Question: 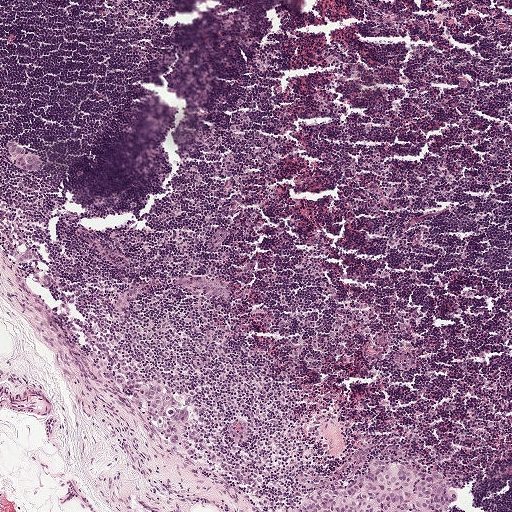
A 1-mm field of an H&E-stained sentinel lymph node from a breast-cancer patient (whole-slide image), shown at about 5×.
Estimate the proportion of this field that is metastatic tumour.

Choices:
 (A) about 10% to 20%
 (B) about 50% or more
 (C) about 25% to 45%
 (D) about 5% or less
 (E) none: no tumour is outlined

Answer: (D) about 5% or less
Outlines of three tumour regions, largest first (closed clockwise paths, crop pixels): region 1: (411, 456), (452, 480), (457, 492), (456, 501), (448, 511), (288, 511), (290, 506), (307, 498), (315, 489), (350, 487), (365, 474), (371, 461), (377, 458), (397, 463); region 2: (121, 373), (139, 382), (156, 378), (170, 387), (178, 404), (185, 409), (191, 420), (199, 425), (206, 442), (216, 455), (217, 461), (207, 462), (202, 456), (196, 460), (186, 459), (163, 443), (143, 415), (129, 405), (115, 390), (111, 379), (113, 375); region 3: (5, 140), (11, 140), (22, 148), (24, 153), (36, 155), (41, 162), (41, 169), (38, 171), (24, 170), (10, 162).
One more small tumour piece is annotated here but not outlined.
About 5% of the field is tumour.